Question: 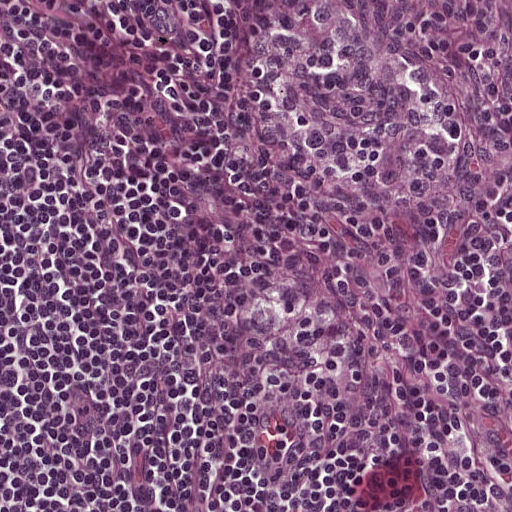
Which magnification is this H&E lymph node field most likely shown at?

Choices:
 (A) about 2.5×
 (B) about 10×
 (C) about 20×
 (D) about 5×
 (E) about 40×

Answer: (C) about 20×
H&E-stained section of a sentinel lymph node (breast cancer), from a whole-slide image, viewed at about 20×: the field is about 0.25 mm across.